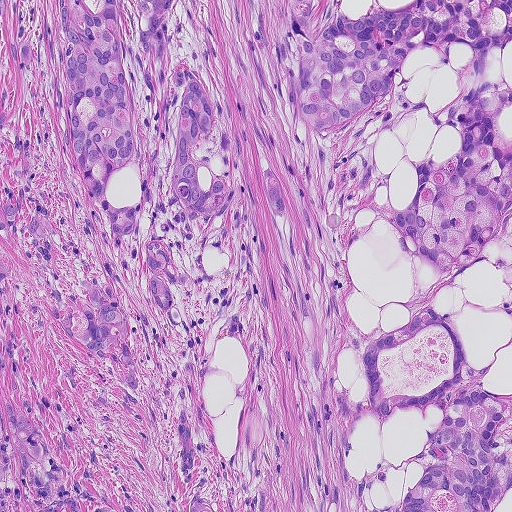
A 0.46-mm field of an H&E-stained sentinel lymph node from a breast-cancer patient (whole-slide image), shown at about 10×.
Question: Is any metastatic breast cancer visible in this crop?
Answer: Yes.
One metastatic tumour region; its boundary, reduced to 19 corners and listed clockwise: (0, 0), (511, 0), (501, 239), (452, 284), (392, 214), (415, 166), (456, 150), (440, 116), (462, 43), (402, 62), (427, 108), (378, 134), (386, 185), (348, 250), (356, 325), (440, 311), (506, 396), (511, 511), (0, 511).
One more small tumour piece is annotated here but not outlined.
About 90% of this field is tumour.